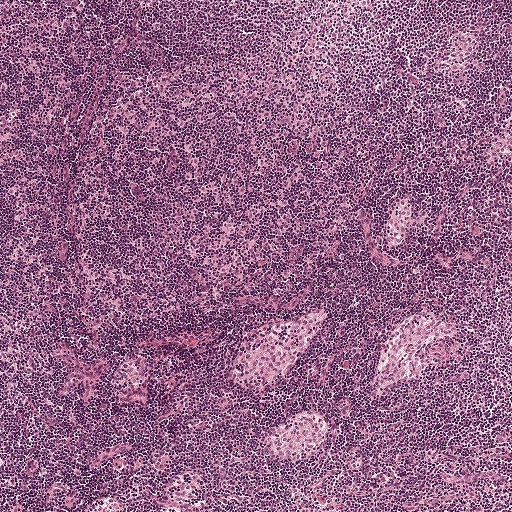
Lymph node section stained with H&E, from a whole-slide image of a breast-cancer sentinel node. Magnification about 5×, about 1 mm across the frame.